This is a crop of a whole-slide image: an H&E-stained breast-cancer sentinel lymph node section at roughly 20× magnification (the crop spans about 0.25 mm).
Image:
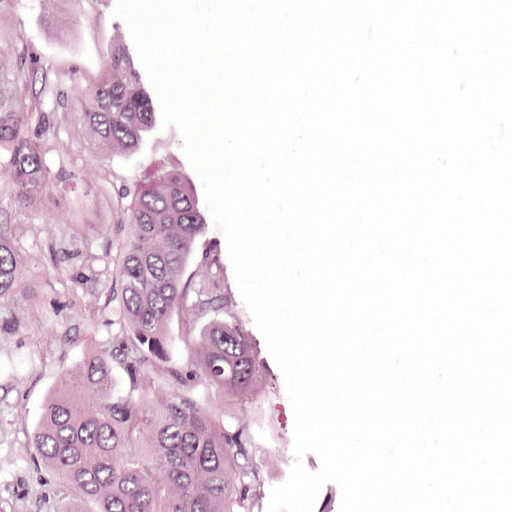
Question:
Where is the metastatic tumour in this field?
Answer:
The outlined metastatic tumour's edge, as a closed clockwise path of 5 points: (0, 0), (134, 0), (274, 288), (356, 511), (0, 511).
About 50% of this field is tumour.